Image:
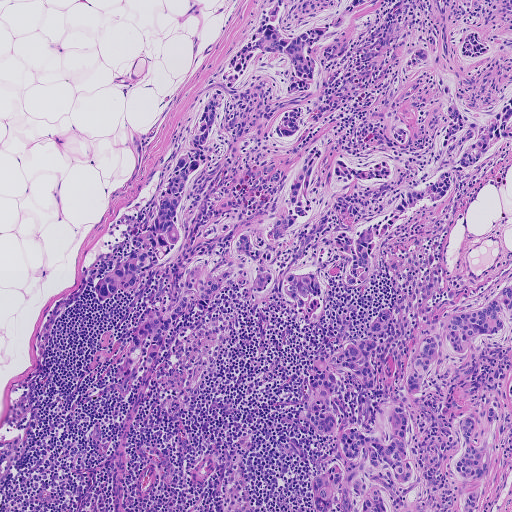
H&E-stained section of a sentinel lymph node (breast cancer), from a whole-slide image, viewed at about 5×: the field is about 0.93 mm across.
Question:
Which parts of this field are metastatic tumour? Answer with the outline of each region, in pixels.
Answer:
Boundaries of two metastatic tumour regions, simplified and listed clockwise, largest first: region 1: (275, 0), (511, 0), (511, 138), (401, 216), (362, 283), (344, 286), (343, 262), (321, 269), (311, 322), (275, 278), (252, 289), (244, 266), (125, 378), (133, 331), (165, 303), (181, 262), (165, 257), (115, 299), (98, 300), (95, 284), (147, 226), (225, 65); region 2: (511, 278), (511, 418), (494, 440), (478, 511), (357, 511), (361, 498), (344, 484), (326, 510), (317, 505), (312, 484), (334, 462), (336, 434), (325, 436), (302, 414), (319, 355), (369, 335), (384, 308), (394, 312), (373, 360), (383, 390), (400, 402), (405, 364), (420, 335).
About 45% of this field is tumour.